Image:
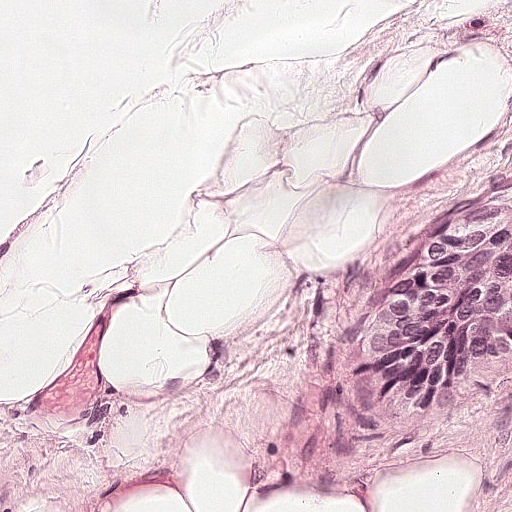
H&E-stained section of a sentinel lymph node (breast cancer), from a whole-slide image, viewed at about 20×: the field is about 0.25 mm across.
Question:
Describe where the metastatic carcinoma lies in this crop.
Answer:
Metastatic tumour outline, simplified to 12 points and listed clockwise in crop pixels (x, y): (510, 195), (511, 382), (489, 384), (453, 420), (430, 429), (380, 418), (354, 390), (356, 348), (350, 336), (360, 303), (406, 251), (446, 218).
About 10% of this field is tumour.